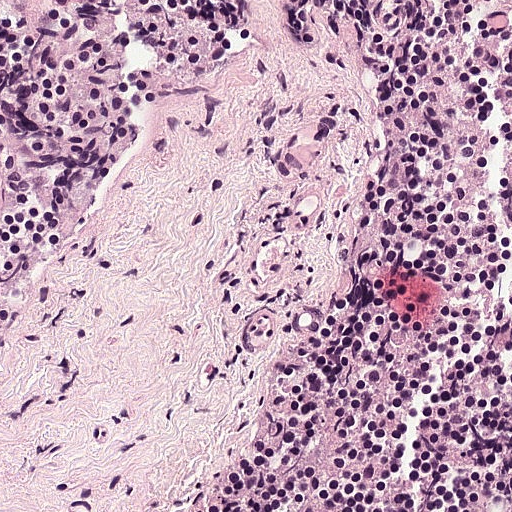
This is a crop of a whole-slide image: an H&E-stained breast-cancer sentinel lymph node section at roughly 20× magnification (the crop spans about 0.25 mm).
Question: Is there metastatic carcinoma in this field?
Answer: No: no metastatic tumour is outlined anywhere in this field.